A 0.26-mm field of an H&E-stained sentinel lymph node from a breast-cancer patient (whole-slide image), shown at about 20×.
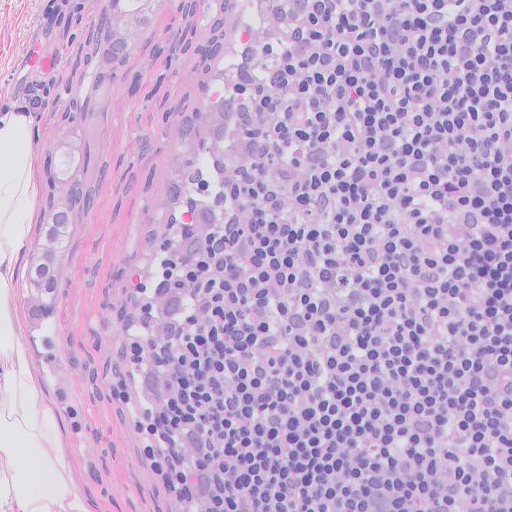
The outlined metastatic tumour's edge, as a closed clockwise path of 13 points: (105, 0), (170, 0), (130, 56), (112, 96), (94, 205), (66, 262), (60, 328), (72, 393), (53, 402), (26, 343), (22, 278), (40, 215), (50, 130).
Tumour covers about 5% of the frame.